This is a crop of a whole-slide image: an H&E-stained breast-cancer sentinel lymph node section at roughly 10× magnification (the crop spans about 0.46 mm).
Image:
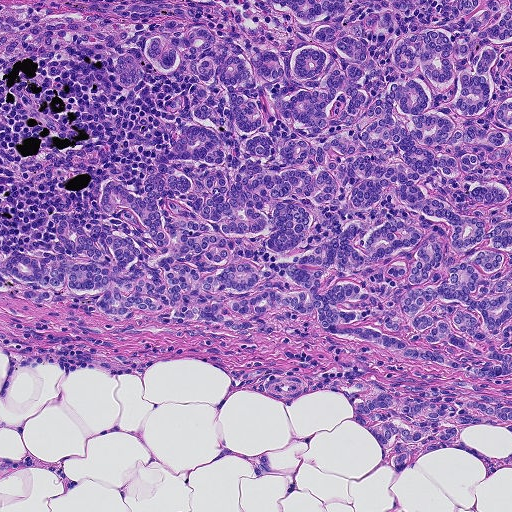
Question:
Trace the edge of each tumour region in this crop, as (x, y) pixel points.
Answer:
One metastatic tumour region; its boundary, reduced to 21 corners and listed clockwise: (511, 0), (511, 470), (440, 449), (399, 474), (343, 395), (233, 389), (190, 343), (83, 336), (8, 281), (52, 218), (101, 217), (113, 180), (140, 197), (165, 100), (198, 88), (186, 63), (118, 80), (169, 18), (132, 6), (295, 33), (262, 2).
Tumour covers about 60% of the frame.